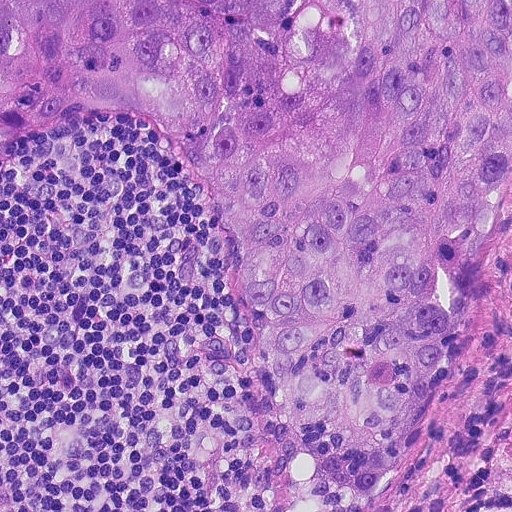
Lymph node section stained with H&E, from a whole-slide image of a breast-cancer sentinel node. Magnification about 20×, about 0.23 mm across the frame.
Question: Show where the tumour is in this image.
Answer: The outlined metastatic tumour's edge, as a closed clockwise path of 13 points: (0, 0), (511, 0), (511, 160), (490, 280), (390, 480), (358, 493), (326, 478), (284, 422), (227, 216), (192, 154), (136, 117), (101, 116), (0, 156).
About 55% of the image area is annotated as tumour.